Question: 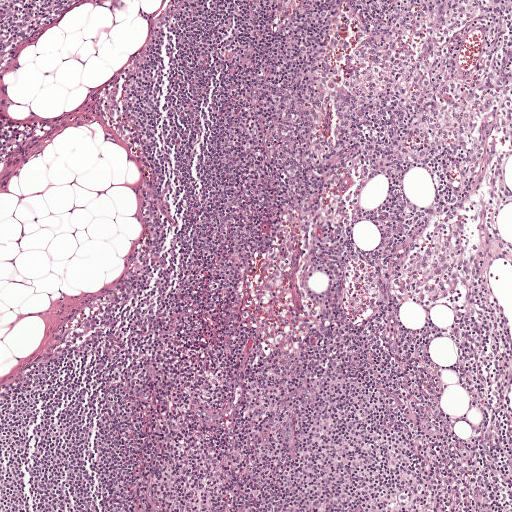
At roughly what magnification is this field shown?

Choices:
 (A) about 20×
 (B) about 2.5×
 (C) about 10×
 (D) about 40×
 (E) about 5×

Answer: (E) about 5×
This is a crop of a whole-slide image: an H&E-stained breast-cancer sentinel lymph node section at roughly 5× magnification (the crop spans about 1 mm).